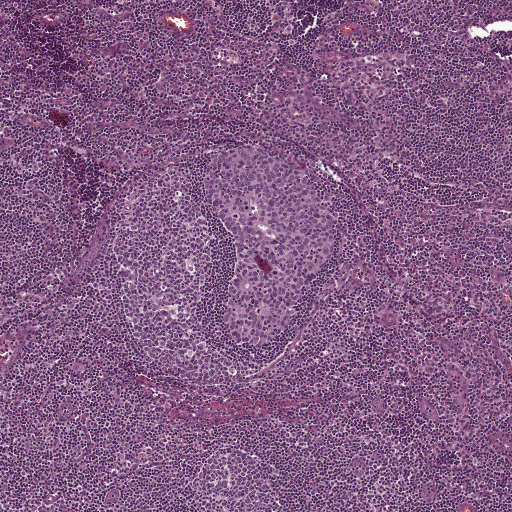
A 1-mm field of an H&E-stained sentinel lymph node from a breast-cancer patient (whole-slide image), shown at about 5×.
The outlined metastatic tumour's edge, as a closed clockwise path of 17 points: (232, 146), (265, 148), (295, 162), (318, 185), (333, 214), (339, 246), (330, 266), (306, 289), (294, 320), (270, 342), (237, 344), (229, 338), (224, 306), (233, 242), (204, 197), (203, 176), (212, 156).
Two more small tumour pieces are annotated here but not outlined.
The annotated tumour makes up about 5% of the crop.